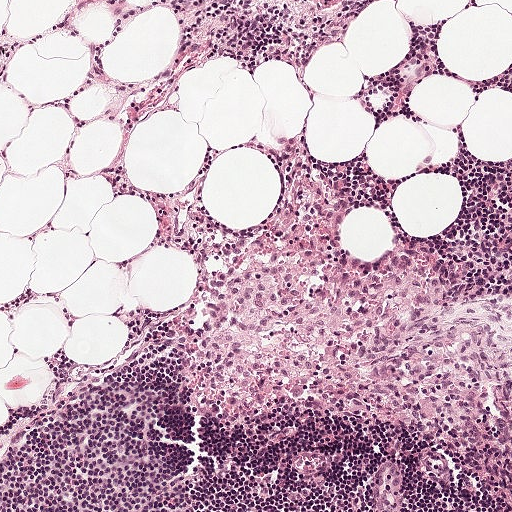
Lymph node section stained with H&E, from a whole-slide image of a breast-cancer sentinel node. Magnification about 10×, about 0.5 mm across the frame.